Question: 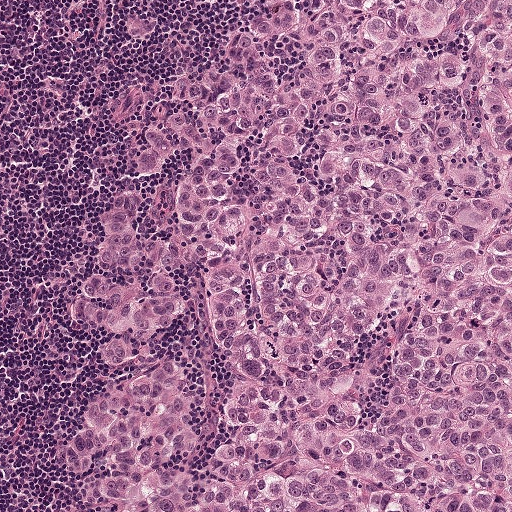
A 0.5-mm field of an H&E-stained sentinel lymph node from a breast-cancer patient (whole-slide image), shown at about 10×.
About how much of this crop is taken up by metastatic carcinoma?

Choices:
 (A) about 10% to 20%
 (B) none: no tumour is outlined
 (C) about 50% or more
 (D) about 25% to 45%
 (E) about 5% or less

Answer: (C) about 50% or more
About 80% of the field is tumour.
Metastatic tumour outline, simplified to 12 points and listed clockwise in crop pixels (x, y): (511, 0), (511, 511), (50, 511), (64, 448), (81, 425), (90, 342), (62, 287), (95, 237), (94, 200), (145, 106), (228, 44), (243, 1).